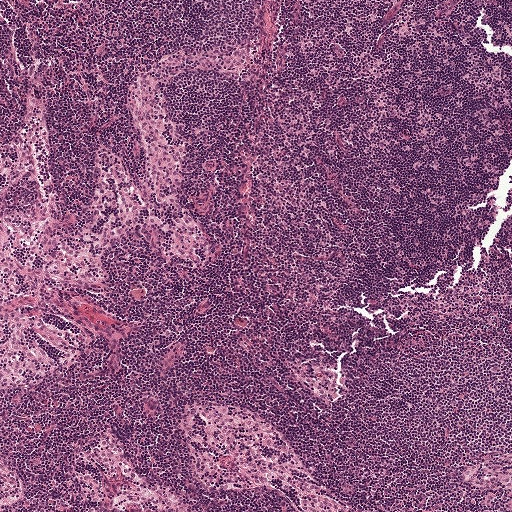
This is a crop of a whole-slide image: an H&E-stained breast-cancer sentinel lymph node section at roughly 5× magnification (the crop spans about 1 mm).